Question: 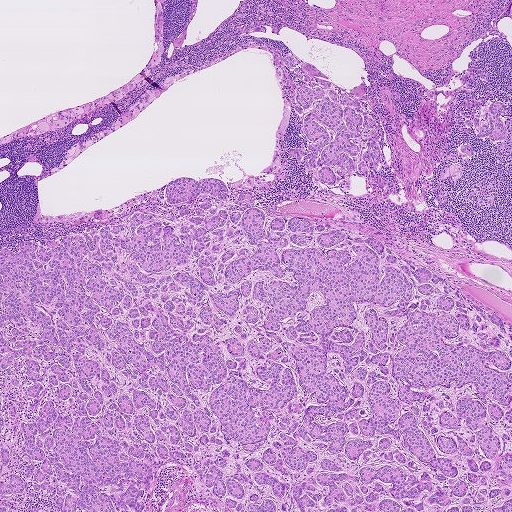
Lymph node section stained with H&E, from a whole-slide image of a breast-cancer sentinel node. Magnification about 2.5×, about 1.9 mm across the frame.
Roughly what share of this field is metastatic tumour?

Choices:
 (A) about 5% or less
 (B) about 10% to 20%
 (C) about 25% to 45%
 (D) about 50% or more
 (E) none: no tumour is outlined

Answer: (D) about 50% or more
About 55% of the field is tumour.
Outlines of four tumour regions, largest first (closed clockwise paths, crop pixels): region 1: (174, 179), (219, 179), (230, 201), (253, 194), (266, 229), (298, 216), (380, 240), (511, 331), (511, 511), (0, 511), (0, 250), (21, 251), (24, 240), (46, 247), (136, 210), (181, 218), (189, 204), (165, 200); region 2: (287, 55), (312, 65), (329, 79), (315, 77), (350, 94), (374, 118), (381, 166), (366, 178), (350, 177), (348, 192), (318, 183), (305, 160), (300, 163), (296, 156), (288, 156), (290, 148), (309, 146), (294, 105), (296, 89), (311, 90), (314, 86), (298, 79), (283, 63); region 3: (497, 100), (507, 106), (506, 122), (508, 134), (505, 139), (495, 144), (491, 141), (488, 136), (477, 137), (473, 124), (469, 128), (465, 124), (466, 117), (470, 119), (478, 112), (478, 106); region 4: (463, 144), (469, 144), (473, 148), (474, 153), (470, 156), (465, 156), (460, 154), (456, 149), (460, 145).